A 2.0-mm field of an H&E-stained sentinel lymph node from a breast-cancer patient (whole-slide image), shown at about 2.5×.
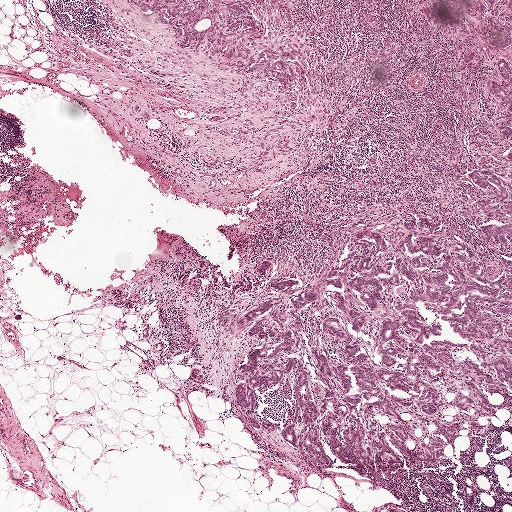
Two metastatic tumour regions, each outlined as a closed clockwise path in crop pixels (x, y), largest first: region 1: (511, 0), (511, 403), (487, 398), (449, 462), (384, 491), (359, 477), (311, 476), (245, 424), (238, 325), (266, 302), (258, 271), (267, 260), (277, 282), (313, 284), (379, 224), (417, 216), (436, 225), (456, 213), (467, 138), (446, 93), (446, 55), (409, 1); region 2: (129, 0), (291, 0), (300, 29), (306, 72), (302, 82), (282, 90), (263, 88), (192, 52).
The annotated tumour makes up about 30% of the crop.